Question: 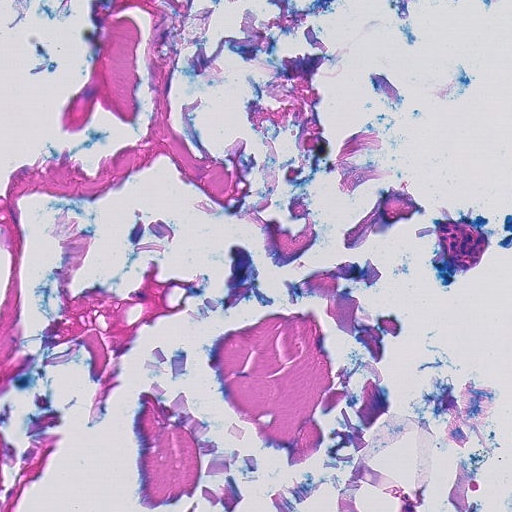
Which magnification is this H&E lymph node field most likely shown at?

Choices:
 (A) about 10×
 (B) about 40×
 (C) about 5×
 (D) about 2.5×
 (E) about 20×

Answer: (E) about 20×
This is a crop of a whole-slide image: an H&E-stained breast-cancer sentinel lymph node section at roughly 20× magnification (the crop spans about 0.23 mm).